Question: 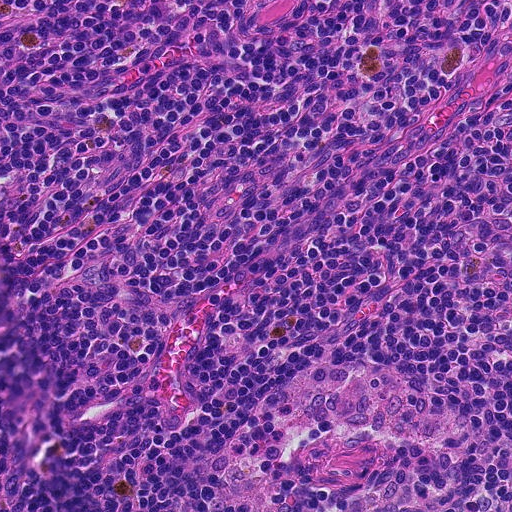
Lymph node section stained with H&E, from a whole-slide image of a breast-cancer sentinel node. Magnification about 20×, about 0.23 mm across the frame.
Roughly what share of this field is metastatic tumour?

Choices:
 (A) about 5% or less
 (B) about 10% to 20%
 (C) none: no tumour is outlined
 (D) about 50% or more
 (E) about 25% to 45%

Answer: (C) none: no tumour is outlined
No metastatic tumour is outlined in this field.